Question: 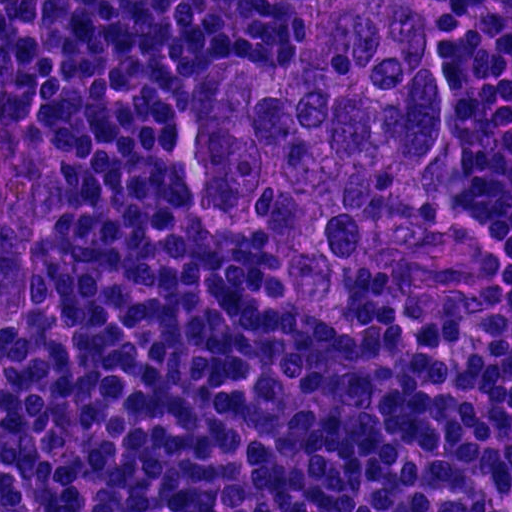
About what magnification does this crop show?

Choices:
 (A) about 20×
 (B) about 40×
 (C) about 10×
 (D) about 2.5×
 (E) about 5×

Answer: (B) about 40×
A 0.12-mm field of an H&E-stained sentinel lymph node from a breast-cancer patient (whole-slide image), shown at about 40×.
Outlines of two tumour regions, largest first (closed clockwise paths, crop pixels): region 1: (315, 0), (412, 0), (439, 39), (452, 109), (451, 180), (429, 247), (302, 314), (259, 258), (198, 221), (188, 152), (197, 83), (236, 52), (274, 69); region 2: (0, 132), (41, 149), (48, 218), (36, 287), (0, 310).
The annotated tumour makes up about 25% of the crop.